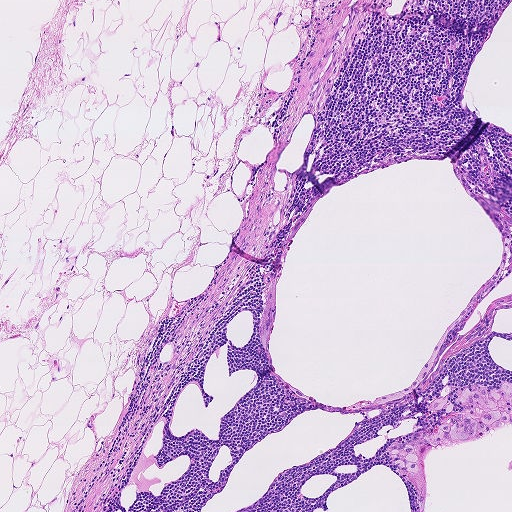
A 0.93-mm field of an H&E-stained sentinel lymph node from a breast-cancer patient (whole-slide image), shown at about 5×.